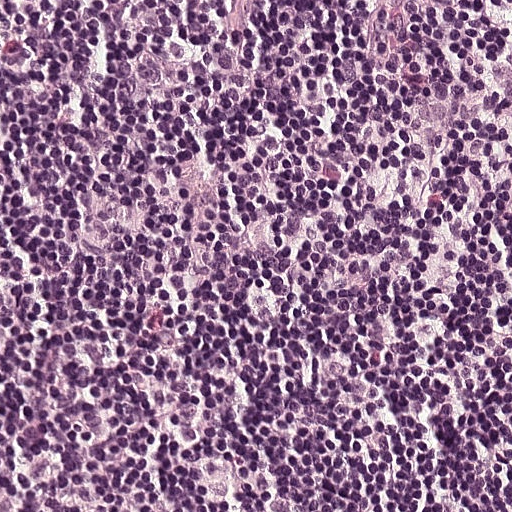
A 0.25-mm field of an H&E-stained sentinel lymph node from a breast-cancer patient (whole-slide image), shown at about 20×.